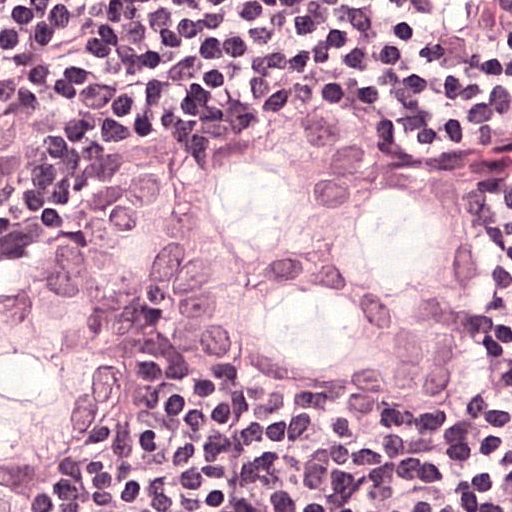
A 0.12-mm field of an H&E-stained sentinel lymph node from a breast-cancer patient (whole-slide image), shown at about 40×.
One metastatic tumour region; its boundary, reduced to 15 corners and listed clockwise: (356, 85), (429, 103), (511, 174), (506, 430), (338, 435), (261, 412), (215, 371), (156, 357), (75, 498), (54, 511), (0, 511), (0, 261), (47, 194), (143, 148), (184, 153).
About 55% of the image area is annotated as tumour.